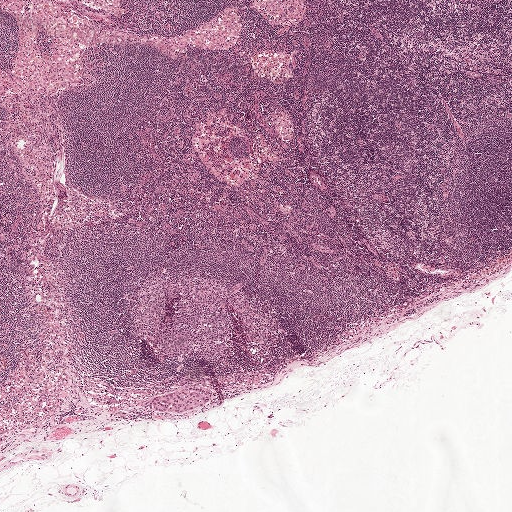
Lymph node section stained with H&E, from a whole-slide image of a breast-cancer sentinel node. Magnification about 2.5×, about 2.0 mm across the frame.
The outlined metastatic tumour's edge, as a closed clockwise path of 10 points: (182, 386), (198, 388), (210, 392), (212, 400), (203, 409), (182, 417), (161, 415), (145, 405), (144, 401), (148, 396).
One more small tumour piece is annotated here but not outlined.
Under 5% of the image area is annotated as tumour.